This is a crop of a whole-slide image: an H&E-stained breast-cancer sentinel lymph node section at roughly 5× magnification (the crop spans about 1 mm).
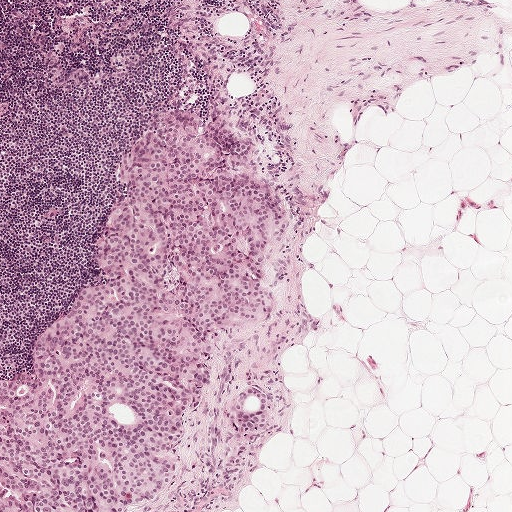
Question: Does this lymph node field contain metastatic tumour?
Answer: Yes.
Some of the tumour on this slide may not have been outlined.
Outlines of two tumour regions, largest first (closed clockwise paths, crop pixels): region 1: (175, 107), (250, 139), (257, 171), (293, 222), (270, 278), (276, 312), (227, 328), (214, 384), (186, 410), (176, 482), (128, 511), (0, 511), (0, 383), (31, 374), (36, 332), (67, 313), (96, 269), (121, 159); region 2: (257, 385), (269, 393), (273, 400), (269, 423), (263, 435), (256, 440), (243, 444), (238, 435), (229, 426), (232, 405), (244, 388).
About 25% of the image area is annotated as tumour.